Question: 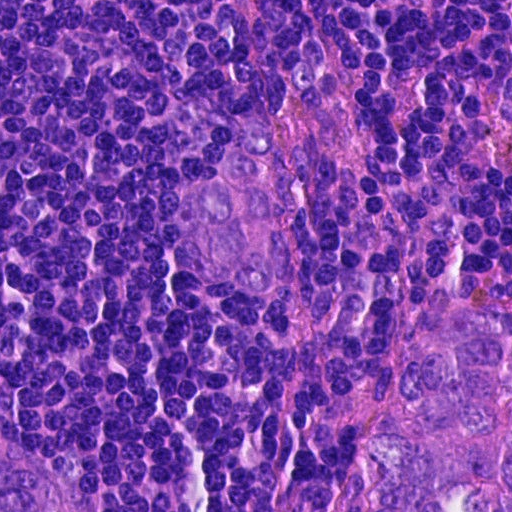
About what magnification does this crop show?

Choices:
 (A) about 5×
 (B) about 2.5×
 (C) about 10×
 (D) about 20×
 (E) about 40×

Answer: (E) about 40×
A 0.12-mm field of an H&E-stained sentinel lymph node from a breast-cancer patient (whole-slide image), shown at about 40×.
Boundaries of three metastatic tumour regions, simplified and listed clockwise, largest first: region 1: (441, 299), (494, 305), (511, 326), (511, 511), (327, 511), (347, 481), (356, 430); region 2: (247, 108), (285, 129), (286, 180), (301, 230), (299, 281), (250, 293), (206, 269), (180, 225), (204, 179), (221, 165), (232, 116); region 3: (0, 427), (65, 466), (104, 500), (110, 511), (0, 511).
About 20% of the image area is annotated as tumour.